Question: 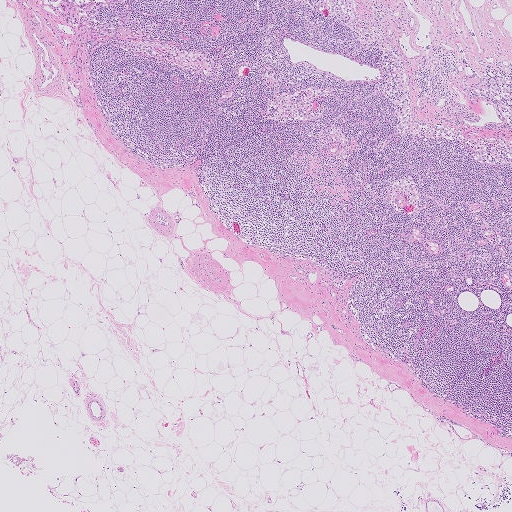
About what magnification does this crop show?

Choices:
 (A) about 2.5×
 (B) about 5×
 (C) about 10×
 (D) about 40×
 (E) about 20×

Answer: (A) about 2.5×
This is a crop of a whole-slide image: an H&E-stained breast-cancer sentinel lymph node section at roughly 2.5× magnification (the crop spans about 2.0 mm).